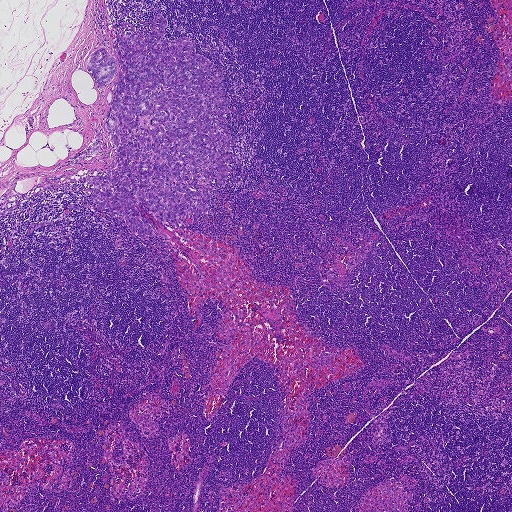
This is a crop of a whole-slide image: an H&E-stained breast-cancer sentinel lymph node section at roughly 2.5× magnification (the crop spans about 1.9 mm).
Outlines of two tumour regions, largest first (closed clockwise paths, crop pixels): region 1: (157, 13), (173, 40), (196, 41), (210, 75), (223, 75), (234, 143), (220, 155), (234, 170), (222, 187), (209, 181), (209, 212), (184, 225), (134, 205), (166, 236), (144, 239), (96, 207), (87, 175), (115, 162), (104, 126), (114, 41), (144, 41); region 2: (100, 48), (106, 48), (116, 60), (114, 76), (109, 85), (101, 85), (88, 72), (87, 62).
About 10% of the image area is annotated as tumour.